Question: 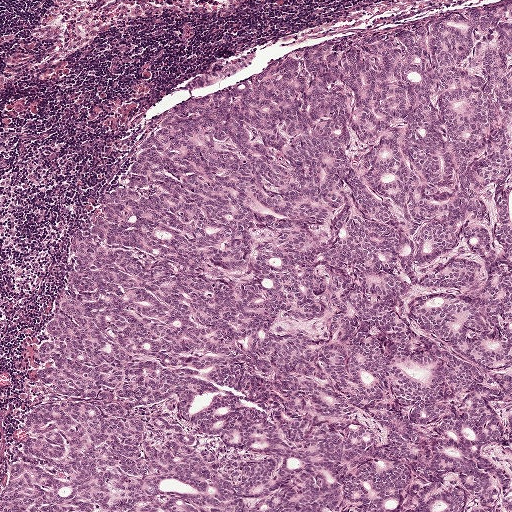
H&E-stained section of a sentinel lymph node (breast cancer), from a whole-slide image, viewed at about 5×: the field is about 1 mm across.
Roughly what share of this field is metastatic tumour?

Choices:
 (A) about 25% to 45%
 (B) about 5% or less
 (C) about 10% to 20%
 (D) none: no tumour is outlined
 (E) about 50% or more

Answer: (E) about 50% or more
About 80% of the field is tumour.
Two metastatic tumour regions, each outlined as a closed clockwise path in crop pixels (x, y), largest first: region 1: (505, 0), (511, 511), (2, 511), (41, 320), (76, 239), (145, 130), (281, 47); region 2: (251, 45), (260, 46), (254, 60), (232, 69), (223, 77), (201, 88), (189, 89), (182, 85), (190, 73), (201, 64), (216, 57), (239, 52).
Question: 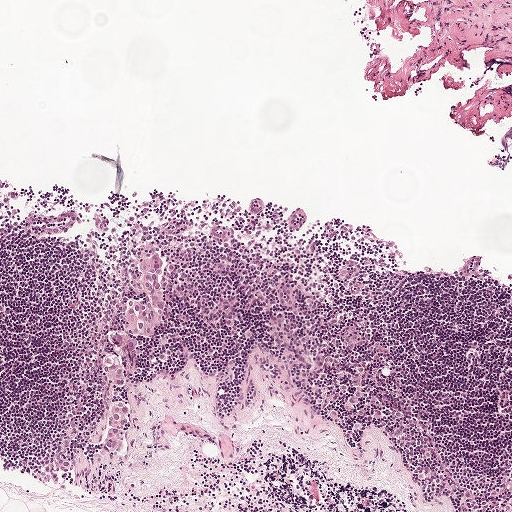
A 1-mm field of an H&E-stained sentinel lymph node from a breast-cancer patient (whole-slide image), shown at about 5×.
Roughly what share of this field is metastatic tumour?

Choices:
 (A) about 10% to 20%
 (B) about 50% or more
 (C) about 5% or less
 (D) none: no tumour is outlined
 (E) about 25% to 45%

Answer: (C) about 5% or less
Under 5% of the field is tumour.
One metastatic tumour region; its boundary, reduced to 23 corners and listed clockwise: (158, 252), (164, 261), (159, 277), (163, 320), (156, 336), (138, 344), (140, 360), (137, 368), (112, 391), (114, 399), (127, 406), (126, 431), (118, 453), (108, 454), (102, 446), (107, 421), (102, 364), (112, 351), (110, 337), (122, 331), (129, 293), (135, 289), (136, 260).
Question: 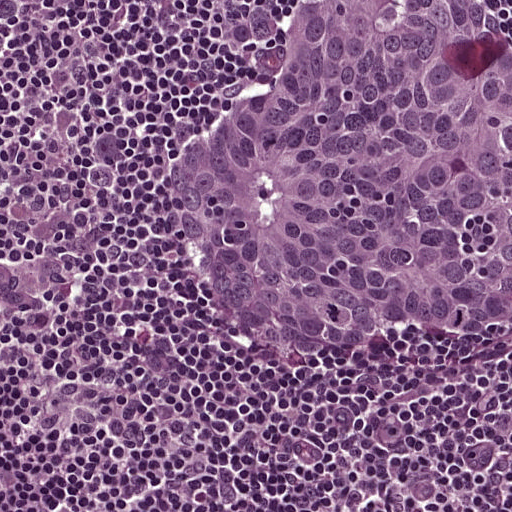
Lymph node section stained with H&E, from a whole-slide image of a breast-cancer sentinel node. Magnification about 20×, about 0.25 mm across the frame.
Roughly what share of this field is metastatic tumour?

Choices:
 (A) none: no tumour is outlined
 (B) about 5% or less
 (C) about 25% to 45%
 (D) about 10% to 20%
 (E) about 50% or more

Answer: (C) about 25% to 45%
About 40% of the field is tumour.
Metastatic tumour outline, simplified to 9 points and listed clockwise in crop pixels (x, y): (293, 0), (490, 0), (511, 36), (511, 336), (395, 372), (253, 355), (186, 262), (168, 208), (173, 150).
Question: 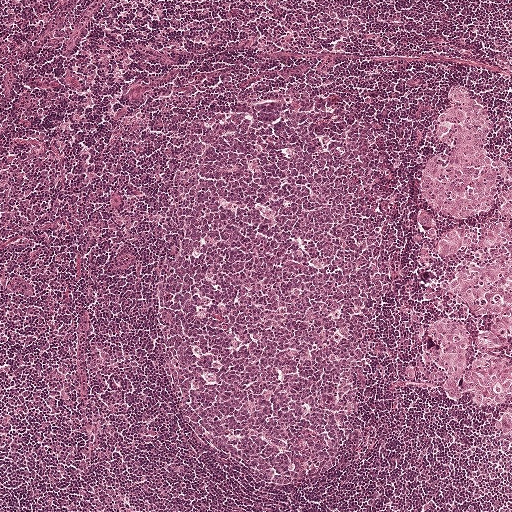
A 1-mm field of an H&E-stained sentinel lymph node from a breast-cancer patient (whole-slide image), shown at about 5×.
Roughly what share of this field is metastatic tumour?

Choices:
 (A) about 10% to 20%
 (B) about 5% or less
 (C) about 25% to 45%
 (D) none: no tumour is outlined
 (E) about 50% or more

Answer: (A) about 10% to 20%
About 10% of the field is tumour.
Two metastatic tumour regions, each outlined as a closed clockwise path in crop pixels (x, y), largest first: region 1: (448, 82), (471, 85), (499, 148), (511, 155), (511, 454), (479, 411), (439, 398), (403, 369), (423, 339), (427, 299), (415, 268), (414, 209), (420, 168), (440, 145), (431, 115); region 2: (511, 490), (511, 511), (489, 511), (495, 504), (496, 504), (500, 500), (501, 500), (506, 495), (508, 495).